Question: 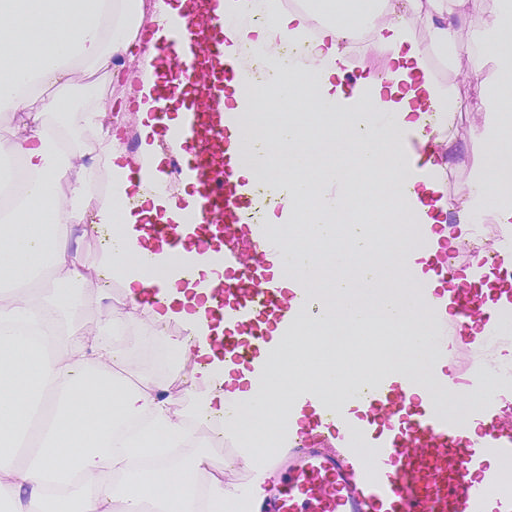
About what magnification does this crop show?

Choices:
 (A) about 2.5×
 (B) about 10×
 (C) about 40×
 (D) about 20×
 (E) about 5×

Answer: (D) about 20×
Lymph node section stained with H&E, from a whole-slide image of a breast-cancer sentinel node. Magnification about 20×, about 0.23 mm across the frame.